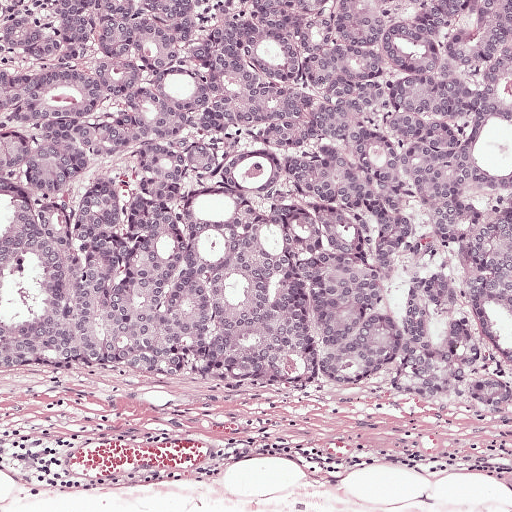
Lymph node section stained with H&E, from a whole-slide image of a breast-cancer sentinel node. Magnification about 10×, about 0.5 mm across the frame.
Metastatic tumour outline, simplified to 4 points and listed clockwise in crop pixels (x, y): (0, 0), (511, 0), (511, 407), (6, 372).
About 75% of this field is tumour.